Question: 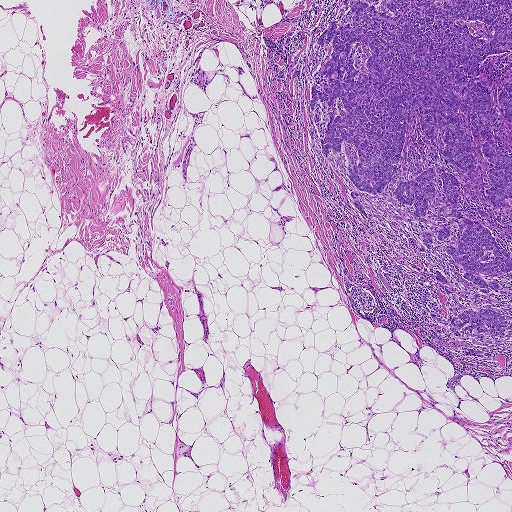
At roughly what magnification is this field shown?

Choices:
 (A) about 40×
 (B) about 5×
 (C) about 10×
 (D) about 20×
 (E) about 2.5×

Answer: (E) about 2.5×
Lymph node section stained with H&E, from a whole-slide image of a breast-cancer sentinel node. Magnification about 2.5×, about 1.9 mm across the frame.
The outlined metastatic tumour's edge, as a closed clockwise path of 23 points: (340, 0), (511, 0), (511, 337), (485, 356), (461, 353), (462, 342), (436, 318), (449, 302), (429, 255), (417, 251), (410, 209), (387, 191), (364, 193), (370, 220), (319, 148), (327, 108), (319, 101), (313, 122), (311, 85), (331, 44), (316, 42), (328, 22), (348, 20).
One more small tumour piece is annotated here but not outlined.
Tumour covers about 20% of the frame.